Image:
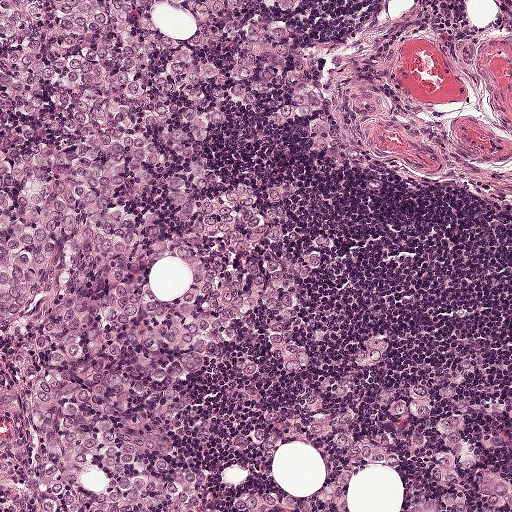
H&E-stained section of a sentinel lymph node (breast cancer), from a whole-slide image, viewed at about 10×: the field is about 0.5 mm across.
Question:
Describe where the metastatic carcinoma lies in this crop.
Answer:
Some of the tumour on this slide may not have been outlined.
The outlined metastatic tumour's edge, as a closed clockwise path of 21 points: (0, 0), (296, 0), (290, 26), (316, 57), (315, 93), (293, 127), (229, 120), (232, 164), (285, 207), (313, 268), (328, 352), (396, 402), (454, 415), (508, 482), (511, 511), (398, 511), (404, 476), (373, 465), (348, 481), (348, 511), (0, 511).
The annotated tumour makes up about 65% of the crop.